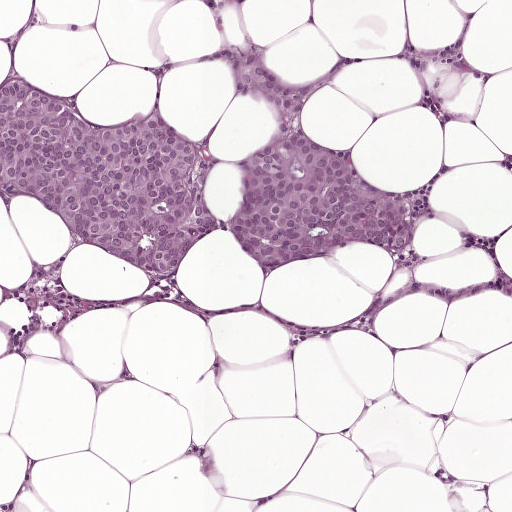
This is a crop of a whole-slide image: an H&E-stained breast-cancer sentinel lymph node section at roughly 10× magnification (the crop spans about 0.5 mm).
The outlined metastatic tumour's edge, as a closed clockwise path of 33 points: (258, 60), (294, 92), (307, 138), (347, 161), (357, 182), (402, 198), (411, 244), (392, 258), (347, 246), (278, 271), (256, 262), (250, 238), (228, 230), (206, 236), (176, 275), (108, 258), (54, 213), (0, 196), (0, 87), (14, 81), (22, 90), (66, 102), (76, 123), (124, 124), (146, 114), (209, 146), (218, 168), (204, 188), (209, 212), (232, 218), (244, 173), (282, 114), (234, 62).
Tumour covers about 15% of the frame.